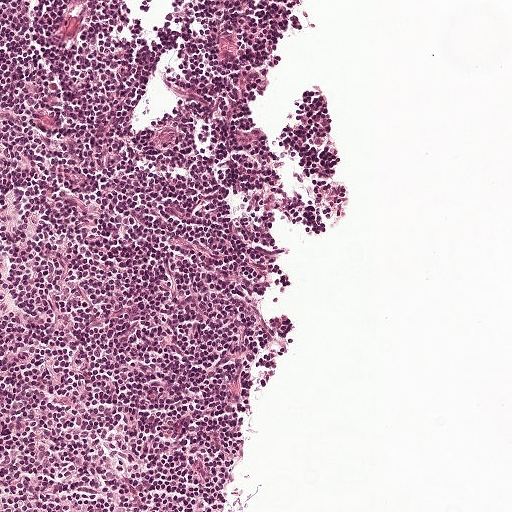
This is a crop of a whole-slide image: an H&E-stained breast-cancer sentinel lymph node section at roughly 10× magnification (the crop spans about 0.5 mm).
Question: Is there metastatic carcinoma in this field?
Answer: No. No metastatic tumour is outlined in this field.